This is a crop of a whole-slide image: an H&E-stained breast-cancer sentinel lymph node section at roughly 20× magnification (the crop spans about 0.25 mm).
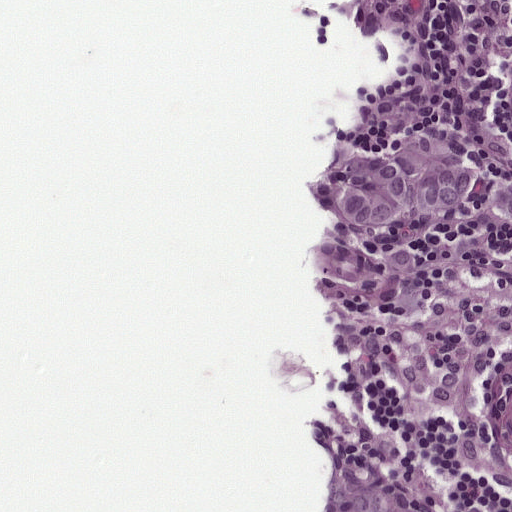
Two metastatic tumour regions, each outlined as a closed clockwise path in crop pixels (x, y), largest first: region 1: (424, 128), (446, 130), (470, 146), (478, 170), (468, 195), (435, 213), (404, 210), (384, 225), (354, 226), (337, 204), (338, 172), (365, 158), (407, 148); region 2: (360, 482), (396, 511), (324, 511), (334, 484).
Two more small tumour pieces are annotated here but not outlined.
About 5% of this field is tumour.